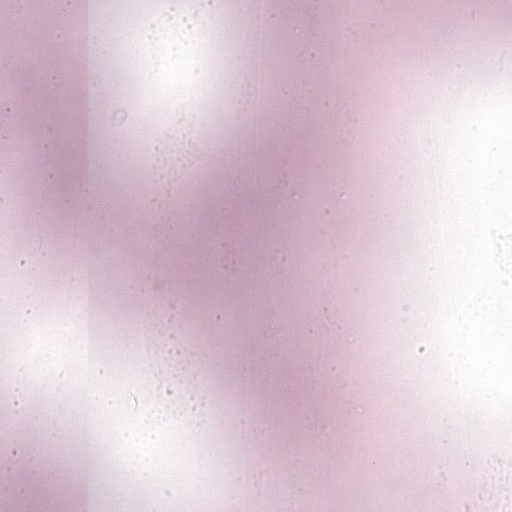
H&E-stained section of a sentinel lymph node (breast cancer), from a whole-slide image, viewed at about 20×: the field is about 0.25 mm across.